A 0.13-mm field of an H&E-stained sentinel lymph node from a breast-cancer patient (whole-slide image), shown at about 40×.
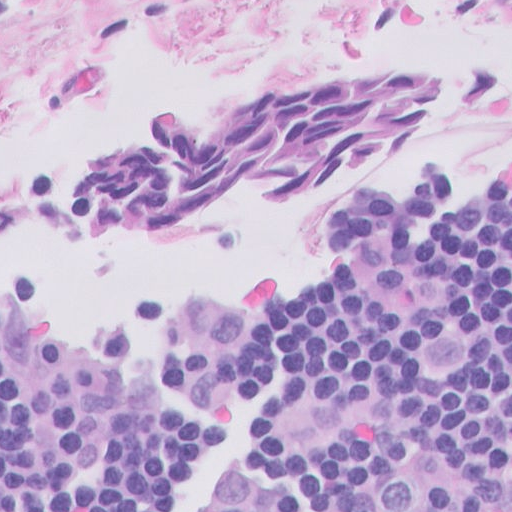
The outlined metastatic tumour's edge, as a closed clockwise path of 7 points: (511, 39), (498, 105), (242, 251), (42, 272), (0, 259), (0, 157), (265, 65).
About 25% of this field is tumour.